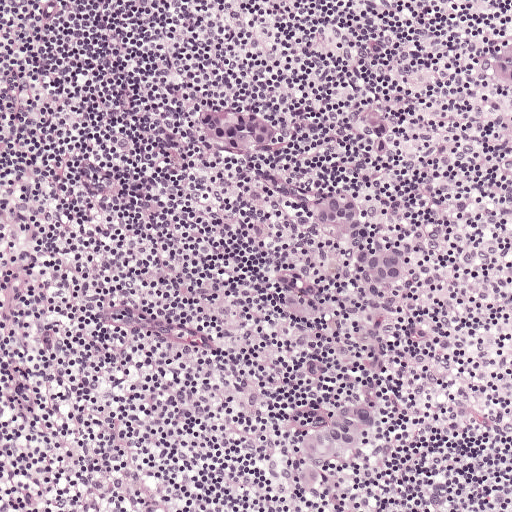
This is a crop of a whole-slide image: an H&E-stained breast-cancer sentinel lymph node section at roughly 10× magnification (the crop spans about 0.5 mm).
Outlines of three tumour regions, largest first (closed clockwise paths, crop pixels): region 1: (204, 95), (274, 109), (289, 132), (278, 154), (284, 178), (307, 189), (328, 182), (350, 189), (364, 208), (364, 245), (407, 244), (415, 254), (414, 293), (406, 310), (357, 306), (374, 385), (393, 404), (387, 453), (343, 470), (318, 511), (293, 504), (285, 482), (288, 451), (322, 411), (364, 386), (351, 301), (286, 325), (256, 287), (265, 265), (288, 262), (328, 291), (352, 297), (356, 250), (308, 237), (305, 212), (290, 194), (270, 178), (194, 150), (176, 132), (181, 106); region 2: (511, 31), (511, 93), (482, 73), (478, 50), (496, 36); region 3: (391, 117), (391, 145), (384, 155), (373, 155), (374, 122).
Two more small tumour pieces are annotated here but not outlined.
About 10% of the image area is annotated as tumour.